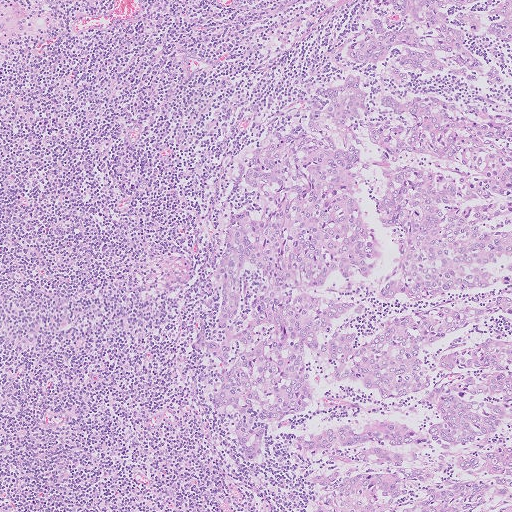
Lymph node section stained with H&E, from a whole-slide image of a breast-cancer sentinel node. Magnification about 5×, about 1.0 mm across the frame.
Metastatic tumour outline, simplified to 20 points and listed clockwise in crop pixels (x, y): (511, 0), (511, 511), (305, 511), (313, 491), (287, 432), (274, 428), (265, 459), (243, 463), (224, 434), (231, 412), (207, 409), (206, 372), (188, 341), (213, 291), (211, 254), (236, 163), (311, 93), (342, 79), (344, 46), (367, 7).
The annotated tumour makes up about 50% of the crop.